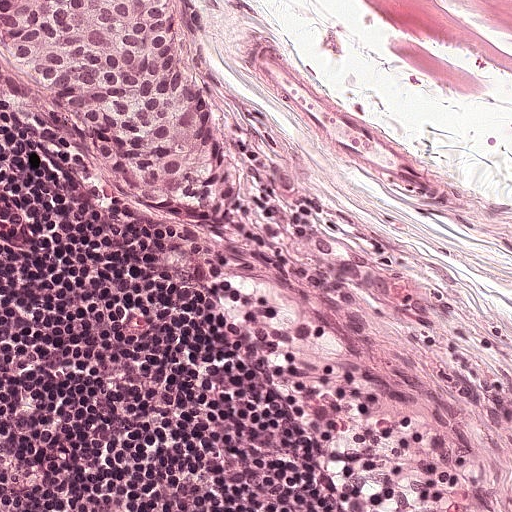
This is a crop of a whole-slide image: an H&E-stained breast-cancer sentinel lymph node section at roughly 20× magnification (the crop spans about 0.25 mm).
Question: Show where the tumour is in this image.
Answer: Metastatic tumour outline, simplified to 11 points and listed clockwise in crop pixels (x, y): (0, 0), (176, 0), (198, 80), (226, 124), (240, 236), (228, 246), (182, 244), (125, 213), (110, 177), (58, 106), (17, 78).
About 15% of this field is tumour.